Question: 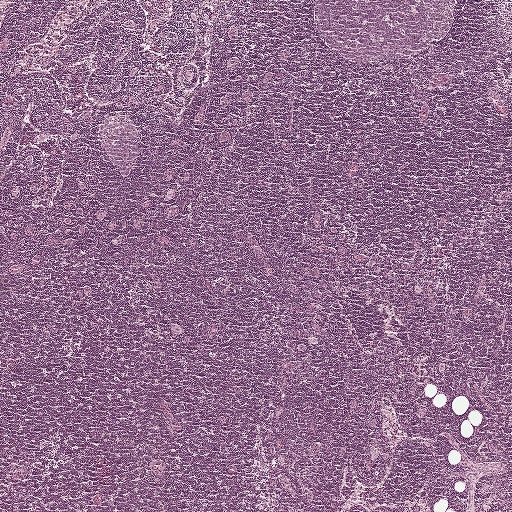
About what magnification does this crop show?

Choices:
 (A) about 10×
 (B) about 40×
 (C) about 2.5×
 (D) about 20×
 (E) about 5×

Answer: (C) about 2.5×
A 2.0-mm field of an H&E-stained sentinel lymph node from a breast-cancer patient (whole-slide image), shown at about 2.5×.